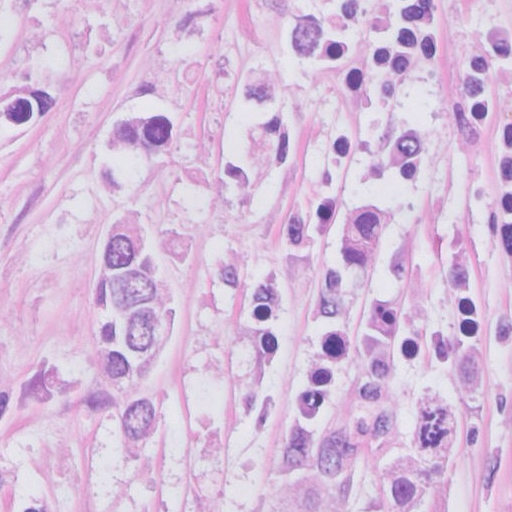
This is a crop of a whole-slide image: an H&E-stained breast-cancer sentinel lymph node section at roughly 40× magnification (the crop spans about 0.13 mm).
Three metastatic tumour regions, each outlined as a closed clockwise path in crop pixels (x, y), largest first: region 1: (117, 179), (179, 193), (209, 272), (209, 345), (186, 433), (122, 466), (90, 402), (77, 327), (83, 247); region 2: (468, 329), (500, 356), (481, 511), (345, 511), (359, 509), (416, 387); region 3: (0, 0), (18, 0), (10, 37), (0, 57).
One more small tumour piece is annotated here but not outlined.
About 20% of the image area is annotated as tumour.